A 1-mm field of an H&E-stained sentinel lymph node from a breast-cancer patient (whole-slide image), shown at about 5×.
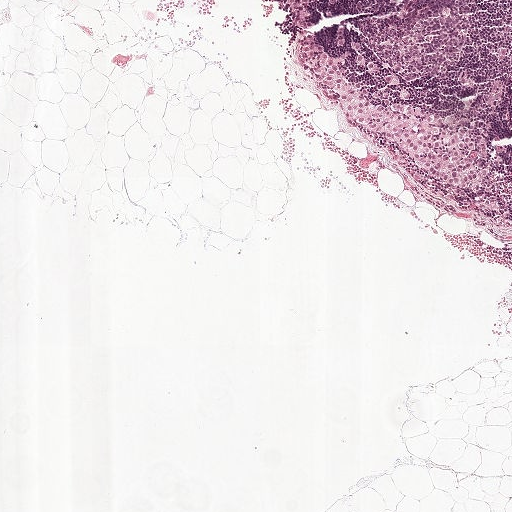
Metastatic tumour is annotated in this field.
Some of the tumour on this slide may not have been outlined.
Boundaries of two metastatic tumour regions, simplified and listed clockwise, largest first: region 1: (325, 53), (339, 56), (346, 62), (350, 79), (381, 103), (391, 99), (430, 114), (459, 114), (476, 127), (489, 149), (489, 165), (479, 184), (469, 189), (446, 189), (412, 166), (399, 148), (338, 110), (312, 85), (317, 58); region 2: (286, 0), (308, 0), (302, 14), (297, 16), (290, 10).
About 5% of the image area is annotated as tumour.